Lymph node section stained with H&E, from a whole-slide image of a breast-cancer sentinel node. Magnification about 20×, about 0.25 mm across the frame.
Image:
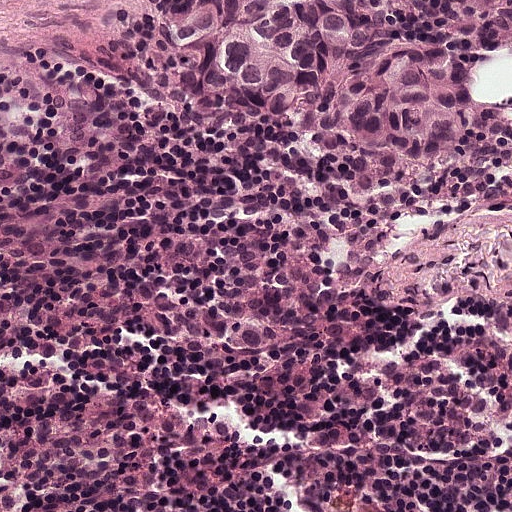
Question:
Is any metastatic breast cancer visible in this crop?
Answer:
Yes.
Tumour region outline (a closed clockwise path, crop pixels): (386, 0), (410, 42), (451, 36), (476, 44), (494, 118), (494, 158), (460, 182), (359, 187), (280, 118), (228, 108), (194, 88), (163, 2).
Tumour covers about 15% of the frame.